Question: 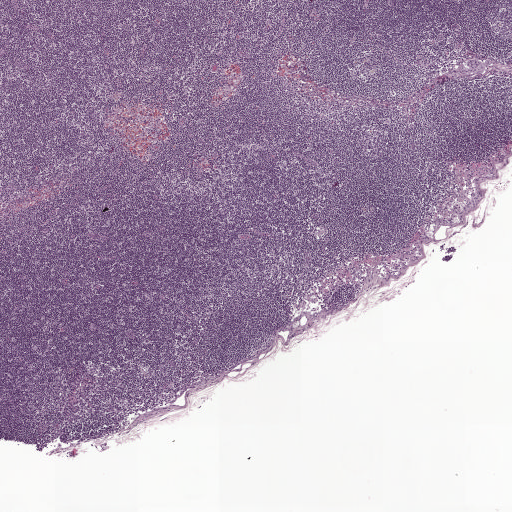
At roughly what magnification is this field shown?

Choices:
 (A) about 20×
 (B) about 40×
 (C) about 2.5×
 (D) about 5×
 (E) about 10×

Answer: (C) about 2.5×
Lymph node section stained with H&E, from a whole-slide image of a breast-cancer sentinel node. Magnification about 2.5×, about 2.0 mm across the frame.
One metastatic tumour region; its boundary, reduced to 12 corners and listed clockwise: (471, 60), (481, 61), (488, 60), (495, 62), (495, 64), (485, 71), (483, 74), (476, 75), (469, 77), (453, 72), (453, 70), (463, 63).
Under 5% of this field is tumour.